Question: 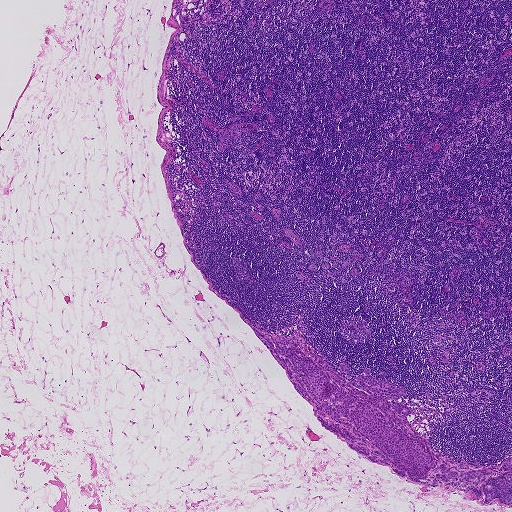
Lymph node section stained with H&E, from a whole-slide image of a breast-cancer sentinel node. Magnification about 2.5×, about 1.9 mm across the frame.
About how much of this crop is taken up by metastatic carcinoma?

Choices:
 (A) about 10% to 20%
 (B) about 5% or less
 (C) none: no tumour is outlined
 (D) about 50% or more
 (E) about 25% to 45%

Answer: (B) about 5% or less
About 5% of the field is tumour.
Metastatic tumour outline, simplified to 22 points and listed clockwise in crop pixels (x, y): (240, 315), (258, 329), (298, 336), (339, 374), (347, 381), (368, 367), (380, 379), (385, 371), (381, 379), (407, 392), (400, 396), (412, 412), (408, 421), (449, 459), (490, 468), (507, 458), (511, 506), (497, 498), (484, 503), (458, 486), (401, 479), (324, 428).